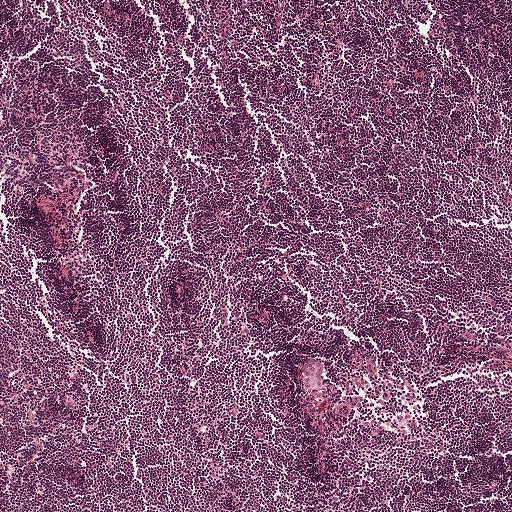
H&E-stained section of a sentinel lymph node (breast cancer), from a whole-slide image, viewed at about 5×: the field is about 1 mm across.
Question: Is there metastatic carcinoma in this field?
Answer: Yes.
Metastatic tumour outline, simplified to 9 points and listed clockwise in crop pixels (x, y): (306, 357), (325, 362), (327, 374), (327, 386), (311, 395), (303, 393), (302, 377), (296, 367), (297, 360).
Tumour covers under 5% of the frame.